Question: 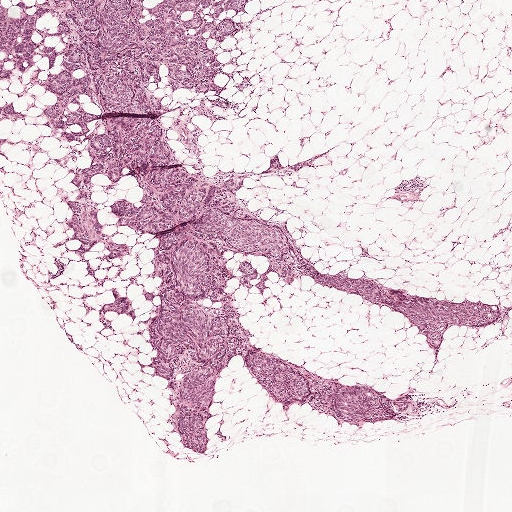
Which magnification is this H&E lymph node field most likely shown at?

Choices:
 (A) about 5×
 (B) about 40×
 (C) about 20×
 (D) about 2.5×
 (E) about 10×

Answer: (D) about 2.5×
This is a crop of a whole-slide image: an H&E-stained breast-cancer sentinel lymph node section at roughly 2.5× magnification (the crop spans about 2.0 mm).
This field holds annotated metastatic tumour.
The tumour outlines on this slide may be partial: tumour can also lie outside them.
Tumour region outline (a closed clockwise path, crop pixels): (0, 0), (250, 0), (208, 141), (221, 184), (325, 268), (511, 320), (428, 369), (409, 321), (264, 279), (234, 292), (245, 332), (315, 379), (423, 399), (421, 417), (324, 424), (236, 367), (198, 458), (161, 413), (148, 279), (70, 243), (44, 108), (1, 180).
About 35% of the image area is annotated as tumour.